This is a crop of a whole-slide image: an H&E-stained breast-cancer sentinel lymph node section at roughly 40× magnification (the crop spans about 0.12 mm).
Question: 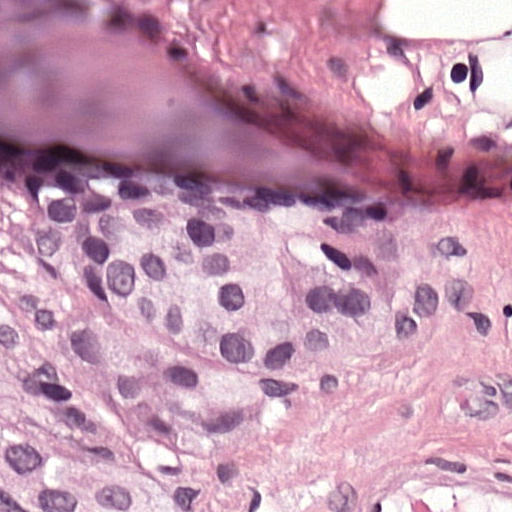
Roughly what share of this field is metastatic tumour?

Choices:
 (A) about 10% to 20%
 (B) none: no tumour is outlined
 (C) about 25% to 45%
 (D) about 50% or more
 (E) about 5% or less

Answer: (D) about 50% or more
About 55% of the field is tumour.
The outlined metastatic tumour's edge, as a closed clockwise path of 8 points: (132, 154), (266, 156), (511, 213), (511, 324), (485, 316), (280, 511), (0, 511), (0, 288).